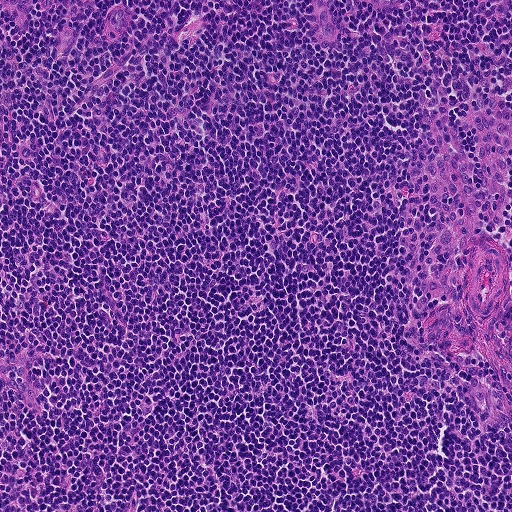
Lymph node section stained with H&E, from a whole-slide image of a breast-cancer sentinel node. Magnification about 10×, about 0.46 mm across the frame.
Question: Is there metastatic carcinoma in this field?
Answer: No. No metastatic tumour is outlined in this field.